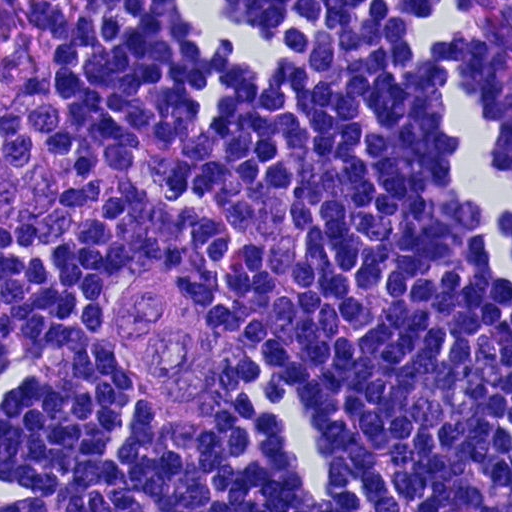
H&E-stained section of a sentinel lymph node (breast cancer), from a whole-slide image, viewed at about 40×: the field is about 0.12 mm across.
Metastatic tumour is annotated in this field.
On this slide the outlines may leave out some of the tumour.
Outlines of two tumour regions, largest first (closed clockwise paths, crop pixels): region 1: (160, 266), (208, 307), (215, 362), (194, 414), (146, 385), (112, 340), (119, 280); region 2: (0, 91), (4, 135), (43, 160), (53, 207), (28, 248), (0, 255).
About 5% of the image area is annotated as tumour.